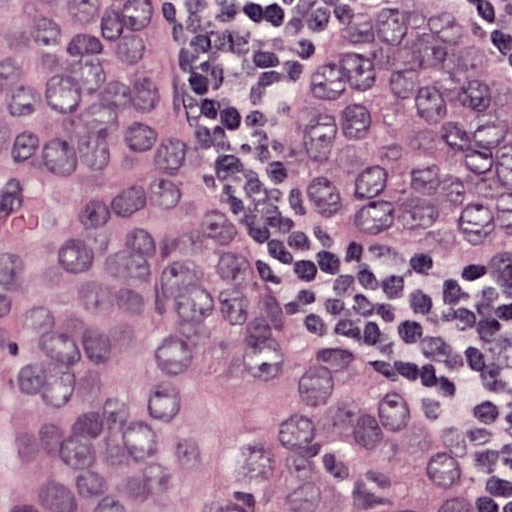
Lymph node section stained with H&E, from a whole-slide image of a breast-cancer sentinel node. Magnification about 40×, about 0.12 mm across the frame.
Two metastatic tumour regions, each outlined as a closed clockwise path in crop pixels (x, y), largest first: region 1: (0, 0), (173, 0), (257, 210), (303, 281), (355, 327), (428, 363), (486, 423), (511, 469), (511, 511), (0, 511); region 2: (348, 0), (445, 0), (482, 16), (511, 53), (511, 249), (458, 280), (375, 275), (303, 224), (291, 144), (307, 64).
The annotated tumour makes up about 85% of the crop.